Image:
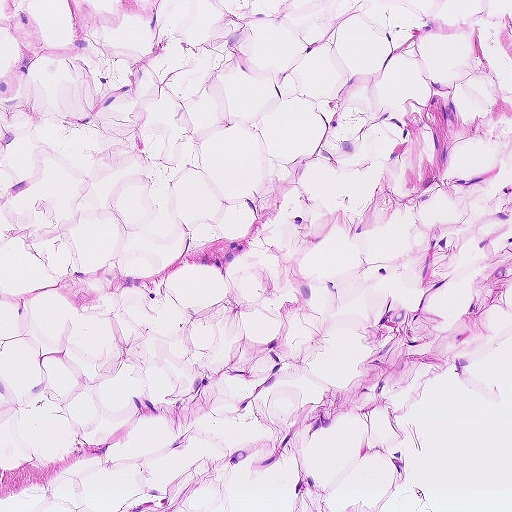
This is a crop of a whole-slide image: an H&E-stained breast-cancer sentinel lymph node section at roughly 10× magnification (the crop spans about 0.46 mm).
Question:
Is any metastatic breast cancer visible in this crop?
Answer:
No. No metastatic tumour is outlined in this field.